Question: 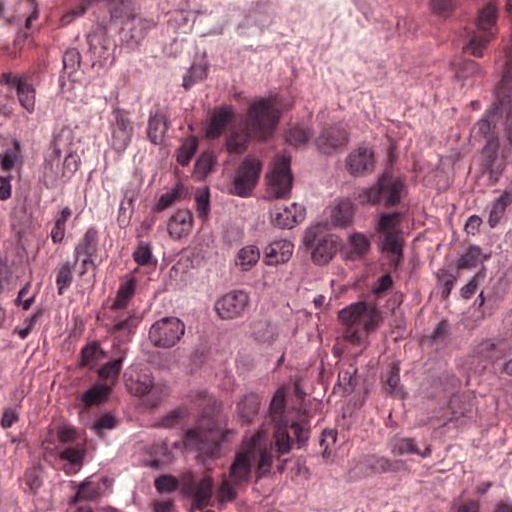
About what magnification does this crop show?

Choices:
 (A) about 40×
 (B) about 2.5×
 (C) about 20×
 (D) about 5×
 (E) about 10×

Answer: (A) about 40×
H&E-stained section of a sentinel lymph node (breast cancer), from a whole-slide image, viewed at about 40×: the field is about 0.12 mm across.
Metastatic tumour is annotated in this field.
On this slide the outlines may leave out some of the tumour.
Boundaries of two metastatic tumour regions, simplified and listed clockwise, largest first: region 1: (299, 137), (344, 141), (389, 182), (374, 332), (312, 430), (206, 511), (69, 511), (67, 471), (206, 200); region 2: (511, 445), (511, 511), (423, 511), (441, 496), (455, 490), (455, 487), (464, 481), (466, 476), (473, 474).
The annotated tumour makes up about 30% of the crop.